H&E-stained section of a sentinel lymph node (breast cancer), from a whole-slide image, viewed at about 10×: the field is about 0.5 mm across.
Question: 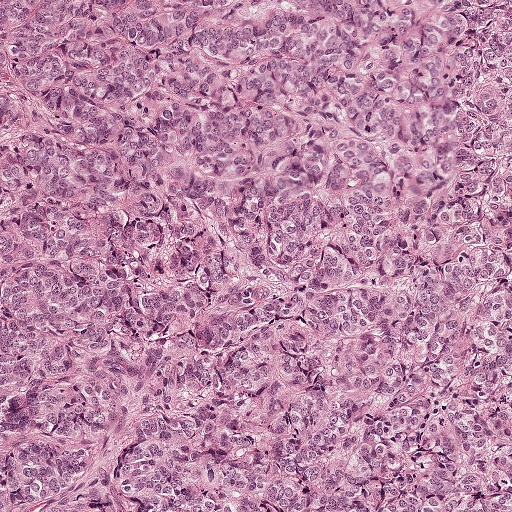
Estimate the proportion of this field that is metastatic tumour.

Choices:
 (A) about 25% to 45%
 (B) about 10% to 20%
 (C) about 50% or more
 (D) about 5% or less
 (E) none: no tumour is outlined

Answer: (C) about 50% or more
Over 95% of the field is tumour.
Metastatic tumour covers the whole field.